Question: 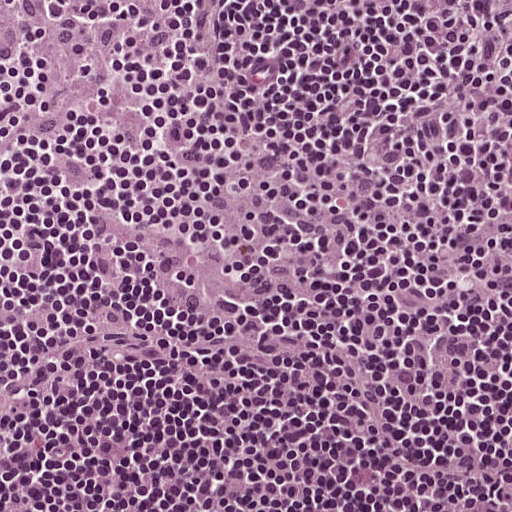
About what magnification does this crop show?

Choices:
 (A) about 2.5×
 (B) about 40×
 (C) about 10×
 (D) about 5×
 (E) about 20×

Answer: (E) about 20×
H&E-stained section of a sentinel lymph node (breast cancer), from a whole-slide image, viewed at about 20×: the field is about 0.25 mm across.